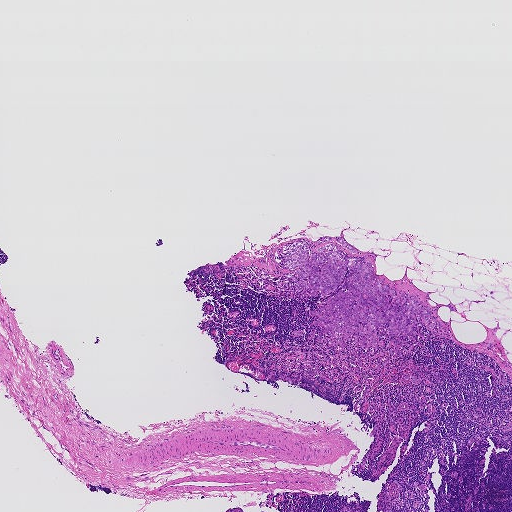
H&E-stained section of a sentinel lymph node (breast cancer), from a whole-slide image, viewed at about 2.5×: the field is about 1.9 mm across.
Boundaries of four metastatic tumour regions, simplified and listed clockwise, largest first: region 1: (299, 240), (316, 252), (330, 243), (344, 257), (369, 258), (373, 275), (399, 298), (403, 292), (416, 294), (435, 306), (437, 319), (451, 337), (433, 334), (423, 322), (414, 339), (389, 336), (387, 323), (376, 329), (382, 348), (364, 349), (342, 337), (339, 344), (325, 328), (313, 325), (319, 317), (310, 313), (335, 292), (287, 295), (275, 283), (295, 269), (279, 266), (282, 246); region 2: (326, 236), (332, 237), (336, 236), (340, 237), (349, 244), (358, 249), (358, 251), (360, 251), (361, 252), (361, 254), (360, 254), (356, 254), (354, 254), (346, 248), (337, 242), (333, 241), (331, 242), (327, 241), (318, 245), (317, 244), (317, 242); region 3: (404, 374), (410, 374), (415, 377), (416, 378), (418, 379), (419, 378), (421, 378), (421, 380), (420, 382), (417, 383), (411, 382), (408, 379), (404, 378), (402, 377), (402, 375); region 4: (393, 338), (395, 340), (394, 343), (397, 343), (397, 345), (394, 348), (394, 349), (391, 354), (389, 354), (388, 352), (388, 350), (393, 346), (391, 340), (392, 339).
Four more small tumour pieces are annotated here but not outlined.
The annotated tumour makes up about 5% of the crop.